Question: 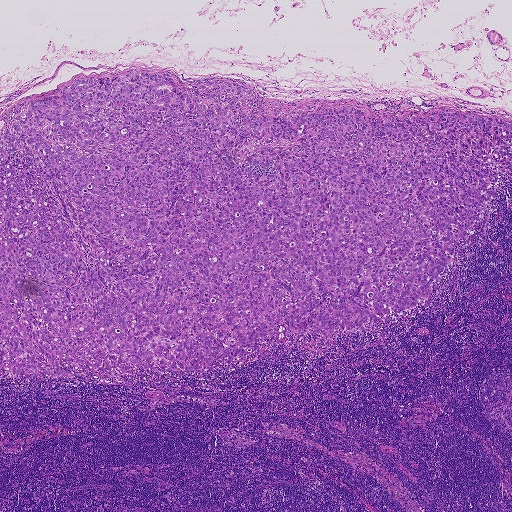
Lymph node section stained with H&E, from a whole-slide image of a breast-cancer sentinel node. Magnification about 2.5×, about 1.9 mm across the frame.
What fraction of the image area is metastatic tumour?

Choices:
 (A) about 5% or less
 (B) about 10% to 20%
 (C) none: no tumour is outlined
 (D) about 25% to 45%
 (E) about 50% or more

Answer: (D) about 25% to 45%
About 45% of the field is tumour.
Metastatic tumour outline, simplified to 24 points and listed clockwise in crop pixels (x, y): (135, 69), (192, 98), (204, 82), (241, 84), (254, 95), (246, 117), (275, 110), (291, 122), (343, 105), (381, 120), (442, 107), (511, 121), (511, 164), (452, 264), (427, 297), (365, 332), (314, 334), (319, 312), (208, 371), (62, 362), (74, 378), (0, 377), (0, 136), (35, 99).